Image:
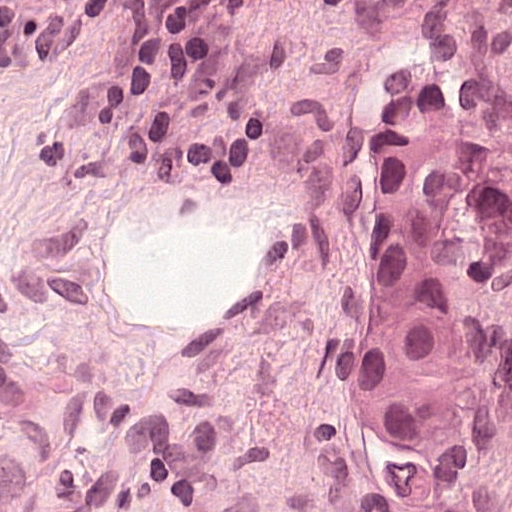
This is a crop of a whole-slide image: an H&E-stained breast-cancer sentinel lymph node section at roughly 40× magnification (the crop spans about 0.12 mm).
Question:
Show where the tumour is in this image.
Answer:
Tumour region outline (a closed clockwise path, crop pixels): (424, 29), (486, 64), (464, 145), (461, 285), (488, 364), (488, 395), (480, 439), (446, 466), (411, 466), (368, 442), (349, 401), (355, 235), (327, 154), (339, 76), (421, 45).
Tumour covers about 20% of the frame.

Image:
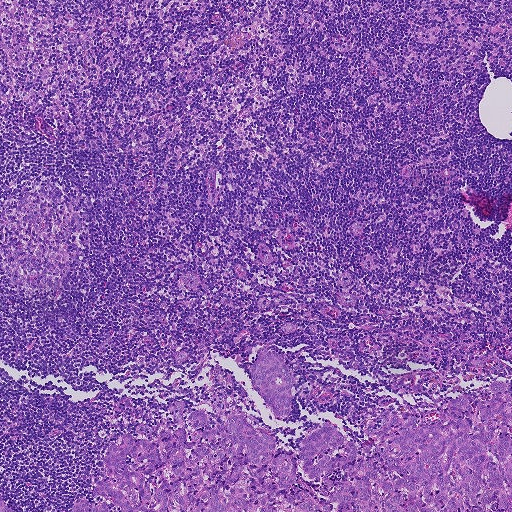
H&E-stained section of a sentinel lymph node (breast cancer), from a whole-slide image, viewed at about 5×: the field is about 0.93 mm across.
Question:
Show where the tumour is in this image.
Answer:
Two metastatic tumour regions, each outlined as a closed clockwise path in crop pixels (x, y), largest first: region 1: (269, 343), (294, 377), (292, 411), (277, 432), (292, 449), (324, 420), (360, 439), (365, 422), (388, 410), (510, 384), (511, 511), (72, 511), (110, 476), (112, 441), (139, 424), (171, 422), (178, 399), (186, 421), (226, 390), (227, 402), (264, 426), (246, 388); region 2: (0, 497), (2, 499), (12, 511), (0, 511).
About 15% of the image area is annotated as tumour.

Image:
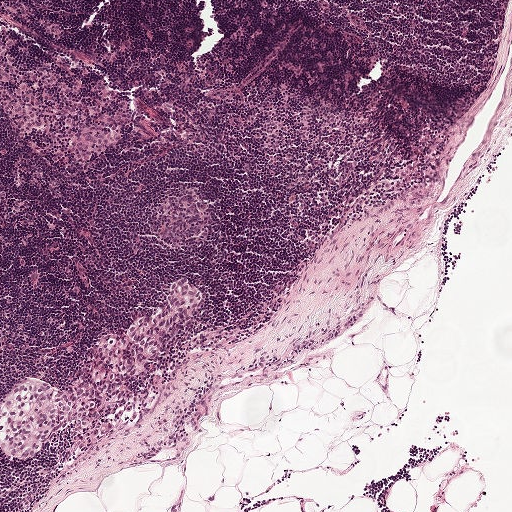
Lymph node section stained with H&E, from a whole-slide image of a breast-cancer sentinel node. Magnification about 5×, about 1 mm across the frame.
Question:
Show where the tumour is in this image.
Answer:
Metastatic tumour outline, simplified to 23 points and listed clockwise in crop pixels (x, y): (179, 274), (193, 276), (205, 287), (205, 300), (160, 354), (135, 372), (120, 410), (122, 423), (92, 451), (72, 449), (75, 434), (68, 422), (27, 460), (14, 461), (0, 454), (1, 408), (14, 381), (34, 375), (59, 388), (77, 383), (100, 337), (129, 328), (165, 300).
About 5% of the image area is annotated as tumour.

Image:
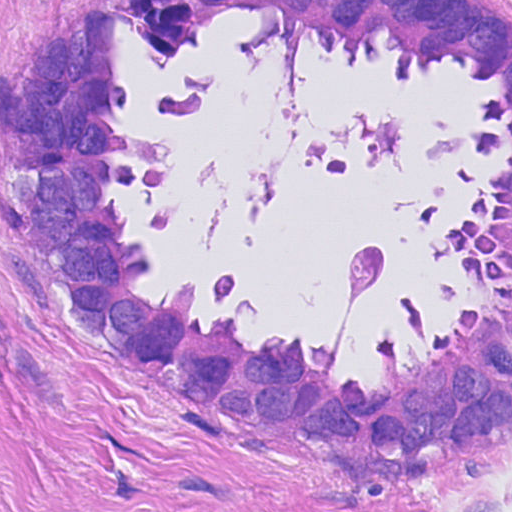
H&E-stained section of a sentinel lymph node (breast cancer), from a whole-slide image, viewed at about 40×: the field is about 0.12 mm across.
Question:
Show where the tumour is in this image.
Answer:
The outlined metastatic tumour's edge, as a closed clockwise path of 13 points: (119, 0), (487, 0), (511, 17), (511, 447), (484, 471), (419, 477), (358, 474), (234, 437), (177, 409), (39, 285), (0, 196), (0, 89), (25, 50).
Tumour covers about 80% of the frame.